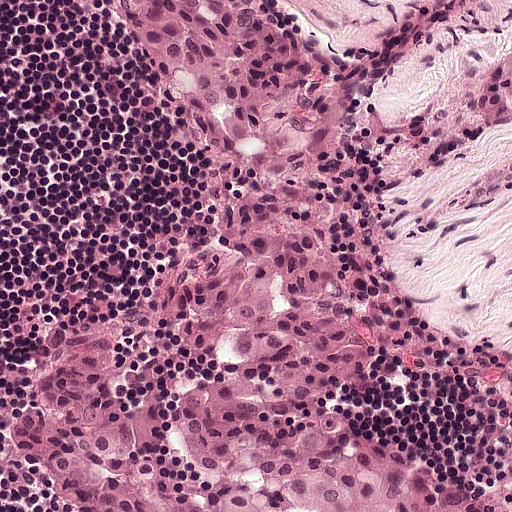
H&E-stained section of a sentinel lymph node (breast cancer), from a whole-slide image, viewed at about 20×: the field is about 0.25 mm across.
Question: Describe where the metastatic carcinoma lies in this crop.
Answer: Two metastatic tumour regions, each outlined as a closed clockwise path in crop pixels (x, y), largest first: region 1: (88, 0), (284, 6), (335, 114), (384, 312), (385, 348), (374, 348), (361, 390), (336, 414), (450, 498), (453, 511), (34, 511), (11, 486), (2, 424), (38, 366), (148, 302), (188, 268), (203, 230), (203, 192), (153, 68); region 2: (511, 37), (511, 132), (487, 132), (474, 129), (471, 124), (466, 122), (461, 106), (472, 70), (502, 42).
The annotated tumour makes up about 50% of the crop.